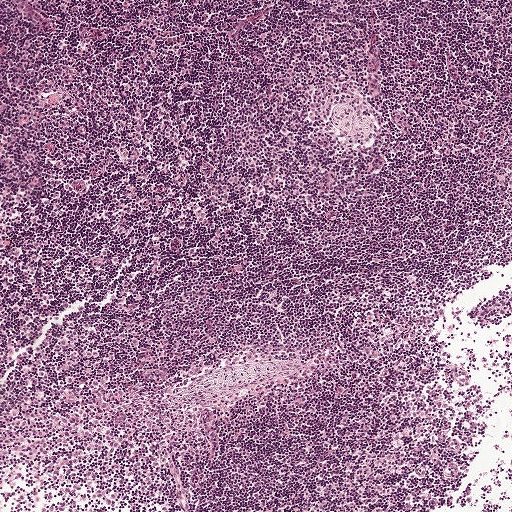
H&E-stained section of a sentinel lymph node (breast cancer), from a whole-slide image, viewed at about 5×: the field is about 1 mm across.